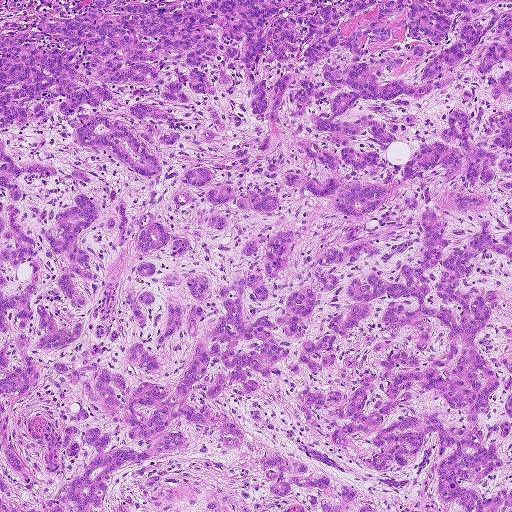
This is a crop of a whole-slide image: an H&E-stained breast-cancer sentinel lymph node section at roughly 5× magnification (the crop spans about 0.93 mm).
Question: Describe where the metastatic carcinoma lies in this crop.
Answer: Metastatic tumour covers the whole field.
Over 95% of this field is tumour.